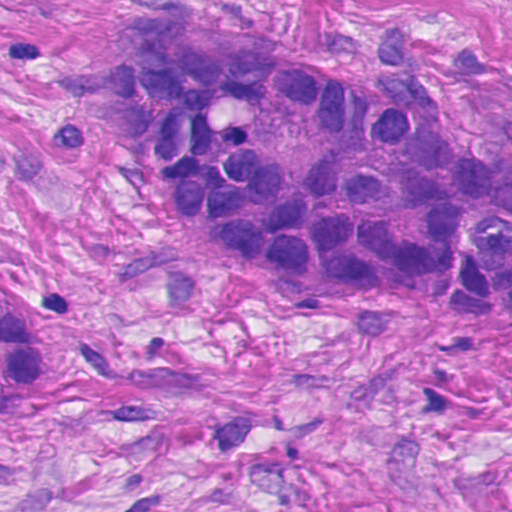
H&E-stained section of a sentinel lymph node (breast cancer), from a whole-slide image, viewed at about 40×: the field is about 0.12 mm across.
Boundaries of two metastatic tumour regions, simplified and listed clockwise, largest first: region 1: (131, 11), (204, 12), (274, 36), (511, 153), (511, 312), (478, 320), (333, 304), (198, 247), (103, 142), (88, 70); region 2: (0, 289), (27, 305), (52, 384), (0, 411).
Tumour covers about 35% of the frame.